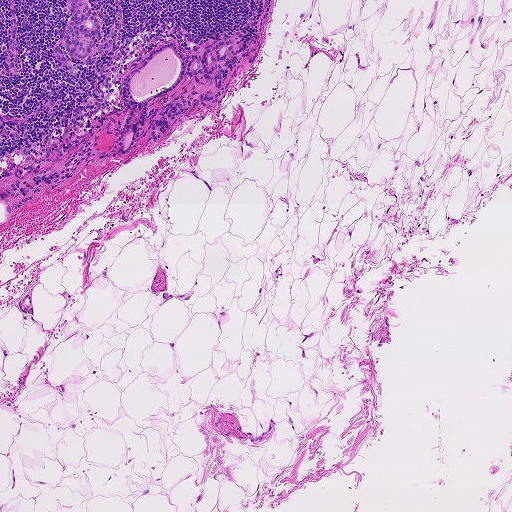
H&E-stained section of a sentinel lymph node (breast cancer), from a whole-slide image, viewed at about 5×: the field is about 0.93 mm across.
Boundaries of four metastatic tumour regions, simplified and listed clockwise, largest first: region 1: (232, 40), (230, 53), (217, 62), (225, 69), (222, 86), (211, 87), (202, 74), (184, 77), (175, 89), (147, 105), (146, 117), (137, 126), (134, 143), (124, 154), (118, 146), (129, 110), (122, 101), (123, 79), (150, 51), (168, 42), (176, 42), (184, 56), (201, 57), (216, 43); region 2: (67, 0), (88, 0), (93, 16), (101, 20), (97, 51), (87, 59), (74, 59), (68, 54), (64, 46), (64, 29), (72, 14), (66, 5); region 3: (181, 95), (191, 102), (190, 111), (175, 120), (167, 119), (169, 127), (167, 131), (163, 133), (159, 140), (155, 141), (149, 131), (146, 130), (148, 123), (160, 118), (159, 114), (163, 107), (177, 96); region 4: (220, 91), (220, 93), (220, 96), (209, 102), (200, 101), (200, 93), (204, 94), (205, 96), (209, 97).
About 5% of this field is tumour.